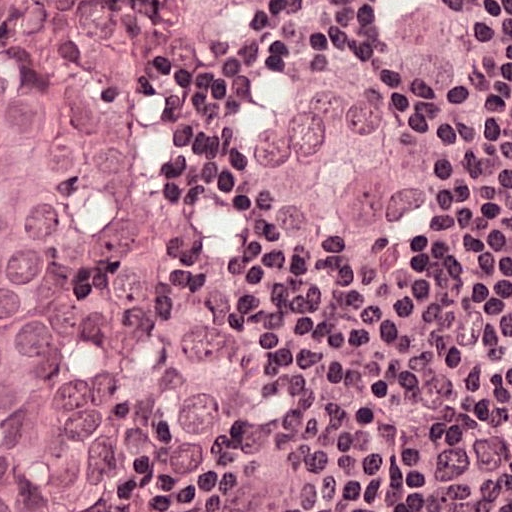
A 0.12-mm field of an H&E-stained sentinel lymph node from a breast-cancer patient (whole-slide image), shown at about 40×.
Boundaries of two metastatic tumour regions, simplified and listed clockwise, largest first: region 1: (0, 0), (108, 0), (131, 47), (142, 126), (213, 231), (250, 313), (293, 505), (0, 511); region 2: (407, 0), (450, 7), (473, 55), (475, 113), (450, 218), (415, 247), (355, 259), (292, 234), (260, 197), (242, 152), (242, 99), (268, 68).
About 60% of this field is tumour.